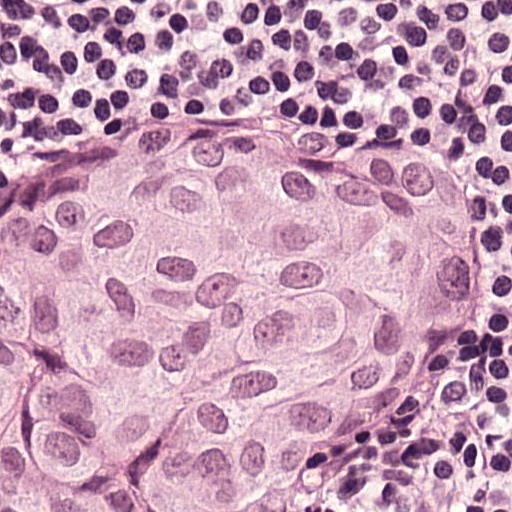
This is a crop of a whole-slide image: an H&E-stained breast-cancer sentinel lymph node section at roughly 40× magnification (the crop spans about 0.12 mm).
Metastatic tumour is annotated in this field.
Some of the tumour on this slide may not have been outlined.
The outlined metastatic tumour's edge, as a closed clockwise path of 14 points: (86, 122), (123, 136), (204, 122), (364, 125), (423, 148), (478, 196), (497, 240), (497, 329), (475, 374), (441, 407), (308, 488), (292, 511), (0, 511), (0, 178).
About 65% of the image area is annotated as tumour.